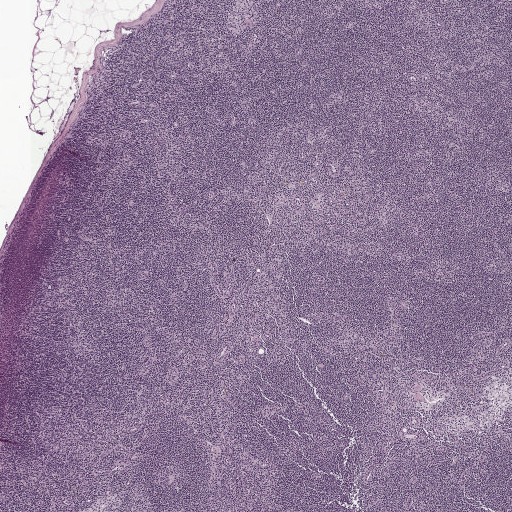
This is a crop of a whole-slide image: an H&E-stained breast-cancer sentinel lymph node section at roughly 2.5× magnification (the crop spans about 2.0 mm).